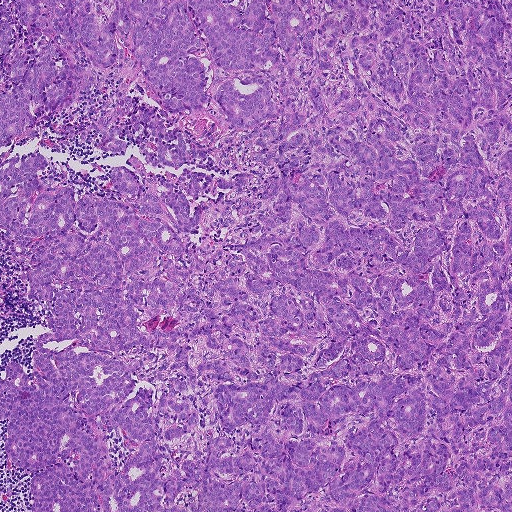
This is a crop of a whole-slide image: an H&E-stained breast-cancer sentinel lymph node section at roughly 5× magnification (the crop spans about 0.93 mm).
Question: Is any metastatic breast cancer visible in this crop?
Answer: Yes.
Metastatic tumour covers the whole field.
Tumour covers over 95% of the frame.

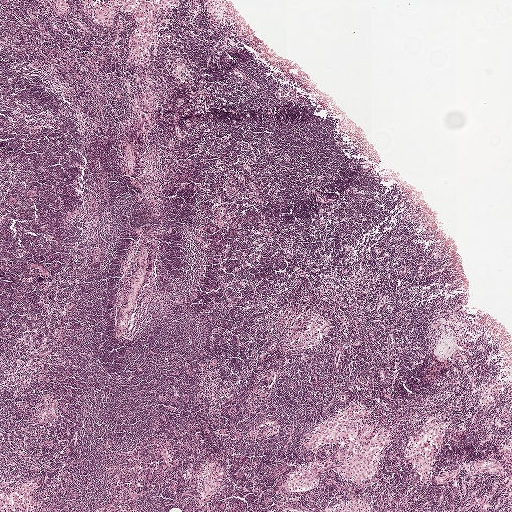
This is a crop of a whole-slide image: an H&E-stained breast-cancer sentinel lymph node section at roughly 2.5× magnification (the crop spans about 2.0 mm).
Question: Is any metastatic breast cancer visible in this crop?
Answer: No. No metastatic tumour is outlined in this field.

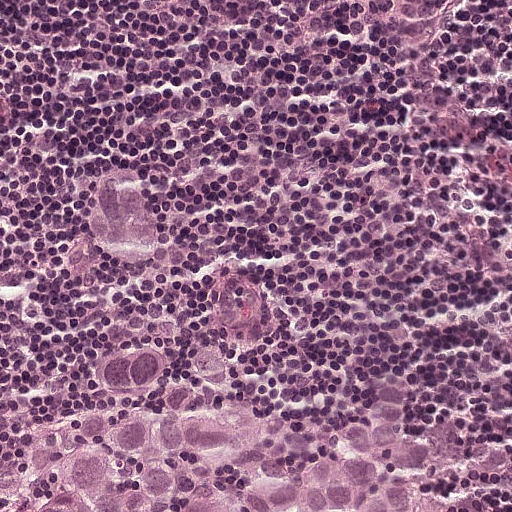
Lymph node section stained with H&E, from a whole-slide image of a breast-cancer sentinel node. Magnification about 20×, about 0.25 mm across the frame.
Question: Is any metastatic breast cancer visible in this crop?
Answer: Yes.
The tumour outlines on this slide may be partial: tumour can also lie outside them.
Metastatic tumour outline, simplified to 10 points and listed clockwise in crop pixels (x, y): (91, 378), (238, 385), (295, 432), (361, 405), (400, 434), (432, 428), (508, 468), (511, 511), (11, 511), (52, 405).
The annotated tumour makes up about 20% of the crop.

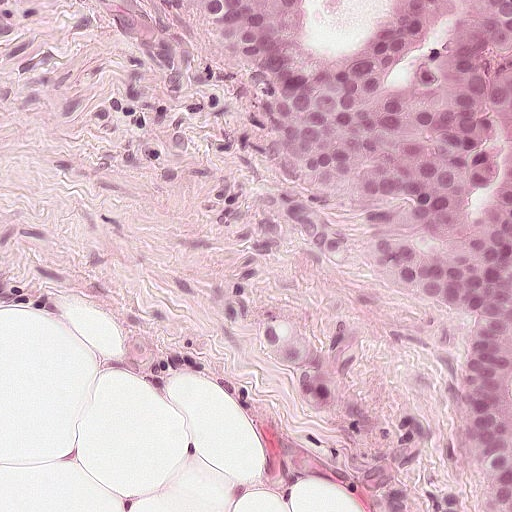
This is a crop of a whole-slide image: an H&E-stained breast-cancer sentinel lymph node section at roughly 20× magnification (the crop spans about 0.25 mm).
Question: Is any metastatic breast cancer visible in this crop?
Answer: Yes.
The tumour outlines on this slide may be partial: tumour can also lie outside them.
The outlined metastatic tumour's edge, as a closed clockwise path of 11 points: (511, 0), (511, 511), (500, 511), (482, 482), (443, 344), (446, 312), (422, 270), (276, 178), (244, 110), (195, 62), (159, 3).
The annotated tumour makes up about 30% of the crop.